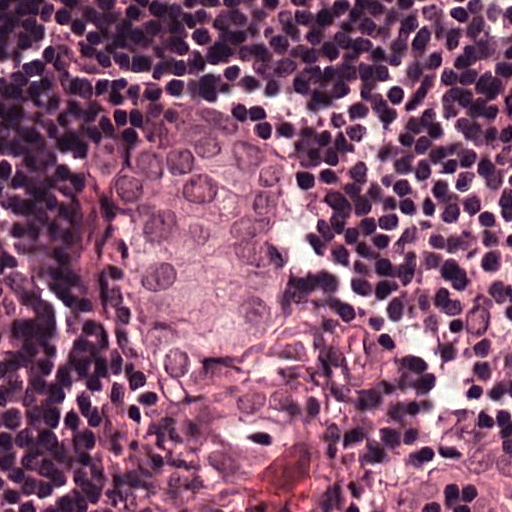
Lymph node section stained with H&E, from a whole-slide image of a breast-cancer sentinel node. Magnification about 40×, about 0.12 mm across the frame.
Metastatic tumour outline, simplified to 11 points and listed clockwise in crop pixels (x, y): (155, 92), (302, 130), (305, 192), (324, 227), (326, 296), (318, 324), (193, 404), (130, 380), (121, 252), (71, 177), (77, 121).
The annotated tumour makes up about 20% of the crop.